Question: 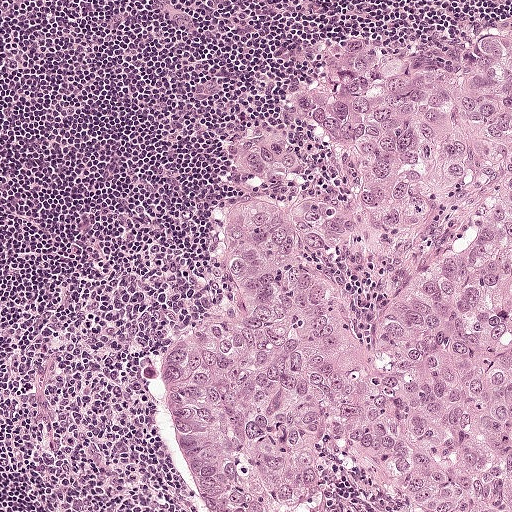
H&E-stained section of a sentinel lymph node (breast cancer), from a whole-slide image, viewed at about 10×: the field is about 0.5 mm across.
What fraction of the image area is metastatic tumour?

Choices:
 (A) about 5% or less
 (B) about 10% to 20%
 (C) none: no tumour is outlined
 (D) about 50% or more
 (E) about 25% to 45%

Answer: (D) about 50% or more
About 50% of the field is tumour.
Metastatic tumour outline, simplified to 19 points and listed clockwise in crop pixels (x, y): (511, 26), (511, 511), (207, 511), (176, 455), (158, 378), (220, 284), (214, 234), (236, 191), (226, 147), (258, 129), (287, 130), (306, 144), (325, 192), (338, 184), (338, 159), (289, 92), (316, 76), (330, 43), (416, 51).